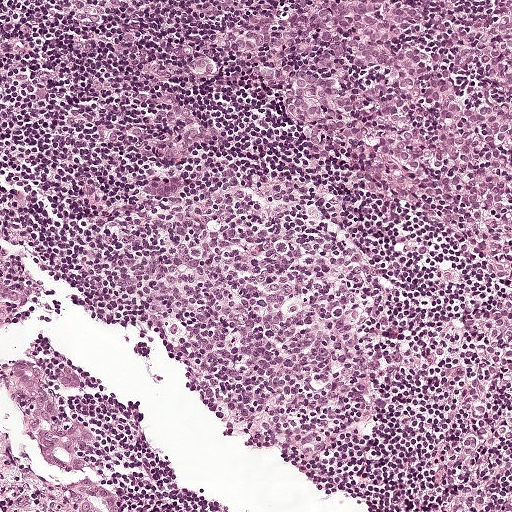
This is a crop of a whole-slide image: an H&E-stained breast-cancer sentinel lymph node section at roughly 10× magnification (the crop spans about 0.5 mm).
The outlined metastatic tumour's edge, as a closed clockwise path of 8 points: (250, 0), (511, 0), (511, 250), (436, 233), (324, 151), (290, 146), (270, 129), (232, 38).
Tumour covers about 20% of the frame.